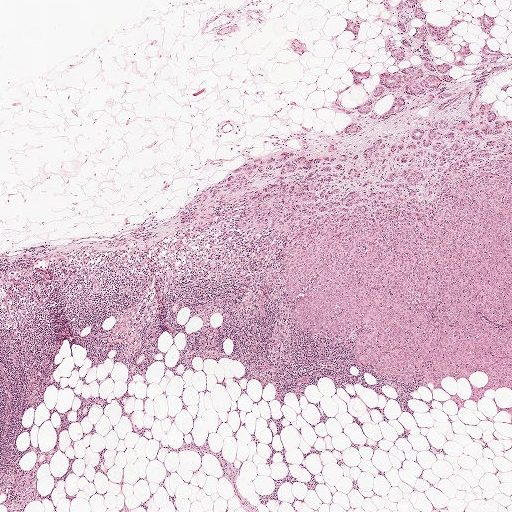
Lymph node section stained with H&E, from a whole-slide image of a breast-cancer sentinel node. Magnification about 2.5×, about 2.0 mm across the frame.
Question: Trace the edge of each tumour region in this crop, as (x, y) pixel points.
Answer: Outlines of four tumour regions, largest first (closed clockwise paths, crop pixels): region 1: (398, 0), (461, 18), (470, 54), (428, 42), (458, 80), (495, 16), (511, 68), (479, 95), (511, 119), (511, 388), (475, 401), (486, 372), (446, 376), (458, 409), (365, 369), (362, 327), (294, 329), (284, 242), (236, 232), (219, 179), (346, 149), (379, 72), (420, 61), (385, 51); region 2: (349, 67), (356, 70), (363, 70), (369, 68), (371, 74), (368, 77), (363, 78), (363, 79), (365, 80), (361, 84), (354, 84), (352, 77), (350, 72), (348, 71); region 3: (348, 17), (358, 20), (359, 26), (358, 31), (355, 35), (349, 31), (344, 31), (346, 26), (345, 18); region 4: (494, 395), (495, 401), (497, 403), (503, 407), (507, 408), (510, 407), (511, 405), (511, 424), (508, 422), (509, 416), (507, 410), (503, 411), (497, 413), (496, 408), (492, 401), (493, 396).
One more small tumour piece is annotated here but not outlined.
About 25% of this field is tumour.